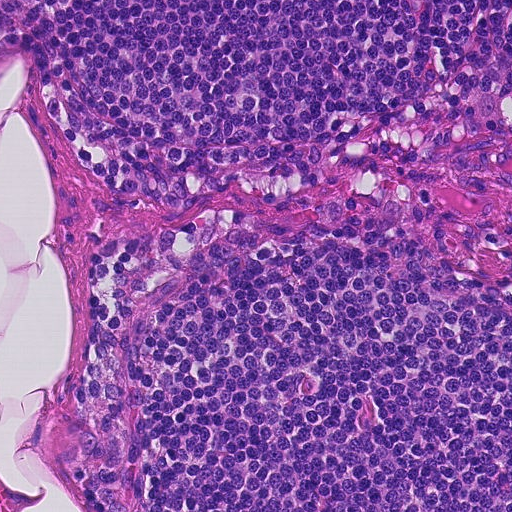
This is a crop of a whole-slide image: an H&E-stained breast-cancer sentinel lymph node section at roughly 20× magnification (the crop spans about 0.23 mm).
Question: Is there metastatic carcinoma in this field?
Answer: No. No metastatic tumour is outlined in this field.

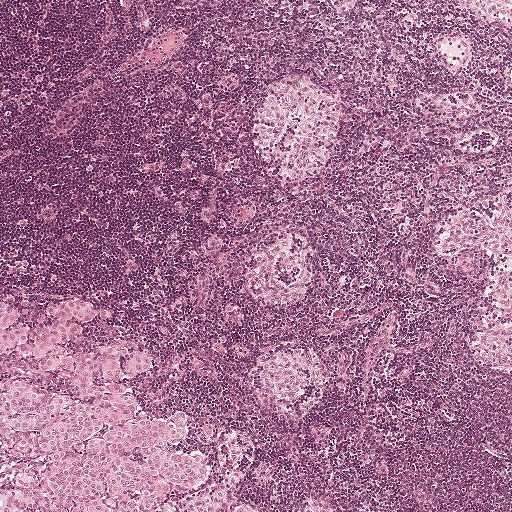
Lymph node section stained with H&E, from a whole-slide image of a breast-cancer sentinel node. Magnification about 5×, about 1 mm across the frame.
Question: Is there metastatic carcinoma in this field?
Answer: Yes.
Boundaries of two metastatic tumour regions, simplified and listed clockwise, largest first: region 1: (0, 300), (31, 323), (48, 305), (84, 300), (110, 316), (84, 326), (78, 350), (126, 333), (142, 343), (148, 367), (138, 382), (148, 409), (161, 417), (184, 413), (183, 445), (206, 455), (211, 473), (175, 496), (176, 511), (0, 511), (0, 486), (16, 470), (15, 457), (1, 446); region 2: (250, 501), (256, 507), (257, 511), (230, 511), (232, 508).
Tumour covers about 10% of the frame.

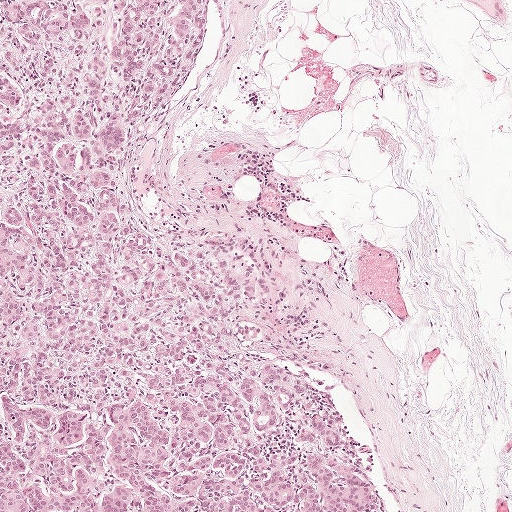
Lymph node section stained with H&E, from a whole-slide image of a breast-cancer sentinel node. Magnification about 5×, about 1 mm across the frame.
Question: Is there metastatic carcinoma in this field?
Answer: Yes.
Tumour region outline (a closed clockwise path, crop pixels): (0, 0), (204, 0), (192, 71), (129, 139), (127, 195), (151, 229), (241, 250), (259, 288), (230, 326), (231, 346), (325, 384), (316, 390), (387, 511), (0, 511).
Tumour covers about 45% of the frame.

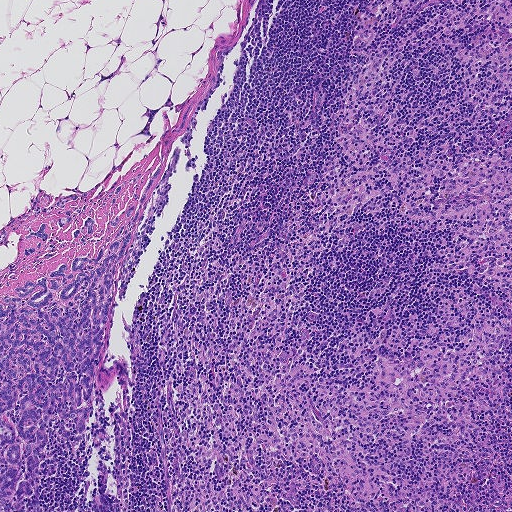
A 0.93-mm field of an H&E-stained sentinel lymph node from a breast-cancer patient (whole-slide image), shown at about 5×.
Question: Is there metastatic carcinoma in this field?
Answer: Yes.
Four metastatic tumour regions, each outlined as a closed clockwise path in crop pixels (x, y), largest first: region 1: (163, 158), (138, 228), (148, 216), (140, 245), (126, 266), (108, 321), (95, 381), (100, 389), (87, 431), (77, 431), (82, 438), (70, 449), (56, 438), (44, 445), (45, 459), (25, 508), (0, 511), (0, 300), (77, 256), (98, 254), (124, 219), (111, 227), (111, 218), (138, 199); region 2: (89, 217), (94, 221), (93, 228), (94, 231), (88, 234), (80, 234), (76, 238), (73, 236), (73, 233), (75, 230), (81, 227), (84, 225), (86, 219); region 3: (46, 222), (44, 233), (47, 234), (47, 237), (42, 241), (42, 240), (40, 238), (36, 238), (36, 236), (33, 236), (27, 238), (25, 237), (29, 234), (28, 231), (25, 230), (30, 225), (31, 228), (33, 231), (36, 232), (39, 229), (42, 223); region 4: (68, 210), (70, 212), (70, 215), (72, 218), (70, 221), (68, 224), (62, 226), (58, 226), (58, 219), (61, 218), (67, 216), (65, 211).
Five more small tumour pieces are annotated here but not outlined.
The annotated tumour makes up about 10% of the crop.